Question: 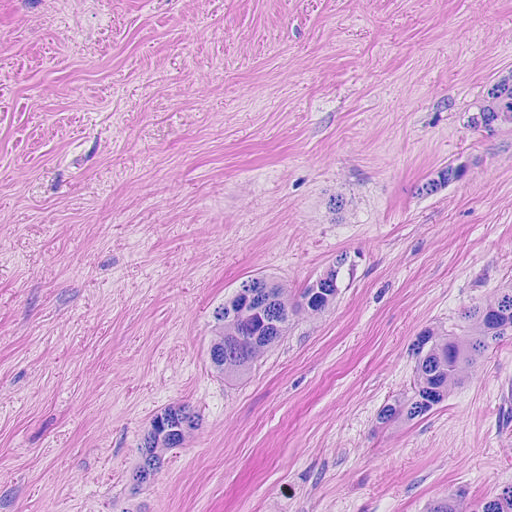
A 0.23-mm field of an H&E-stained sentinel lymph node from a breast-cancer patient (whole-slide image), shown at about 20×.
Estimate the proportion of this field that is metastatic tumour.

Choices:
 (A) about 50% or more
 (B) about 25% to 45%
 (C) none: no tumour is outlined
 (D) about 5% or less
 (E) about 10% to 20%

Answer: (B) about 25% to 45%
About 40% of the field is tumour.
The outlined metastatic tumour's edge, as a closed clockwise path of 17 points: (511, 42), (511, 511), (92, 511), (116, 488), (138, 422), (195, 386), (198, 316), (218, 290), (280, 256), (314, 260), (339, 238), (316, 222), (322, 187), (388, 176), (452, 142), (443, 92), (466, 65).